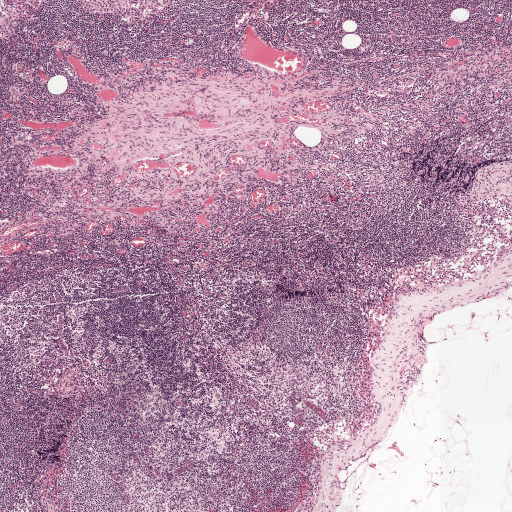
This is a crop of a whole-slide image: an H&E-stained breast-cancer sentinel lymph node section at roughly 2.5× magnification (the crop spans about 2.0 mm).